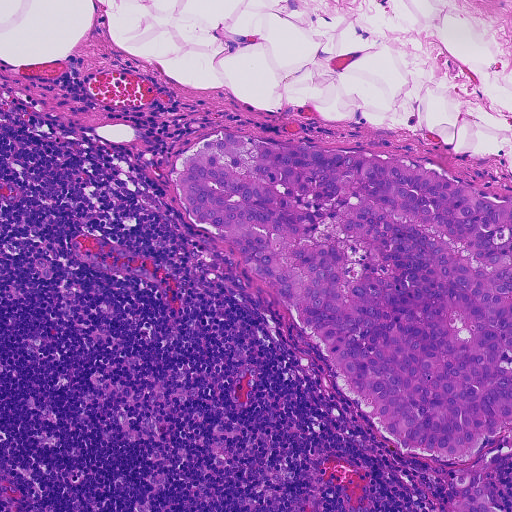
H&E-stained section of a sentinel lymph node (breast cancer), from a whole-slide image, viewed at about 10×: the field is about 0.46 mm across.
Boundaries of two metastatic tumour regions, simplified and listed clockwise, largest first: region 1: (223, 129), (404, 162), (511, 201), (511, 419), (486, 435), (478, 456), (416, 456), (380, 434), (276, 297), (187, 212), (172, 164); region 2: (479, 485), (489, 493), (500, 511), (450, 511), (458, 497), (466, 488).
The annotated tumour makes up about 25% of the crop.